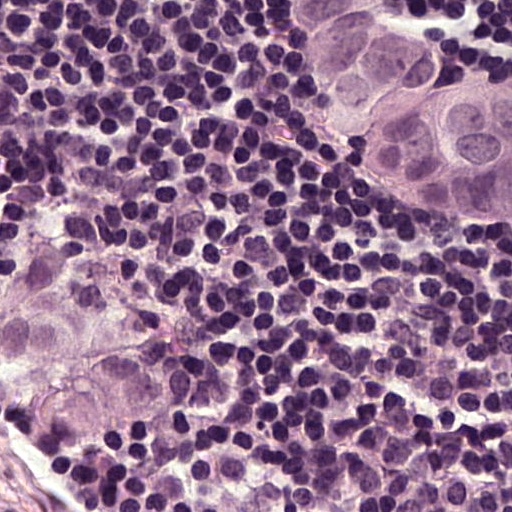
A 0.12-mm field of an H&E-stained sentinel lymph node from a breast-cancer patient (whole-slide image), shown at about 40×.
Outlines of two tumour regions, largest first (closed clockwise paths, crop pixels): region 1: (365, 0), (417, 40), (429, 76), (511, 84), (511, 224), (404, 205), (351, 162), (317, 148), (311, 86), (282, 5); region 2: (0, 217), (57, 244), (123, 291), (162, 384), (161, 409), (149, 431), (106, 451), (49, 451), (23, 440), (2, 413).
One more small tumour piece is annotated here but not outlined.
The annotated tumour makes up about 25% of the crop.